Image:
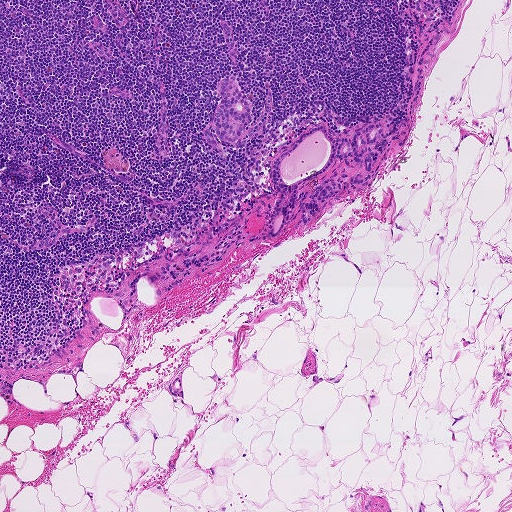
This is a crop of a whole-slide image: an H&E-stained breast-cancer sentinel lymph node section at roughly 5× magnification (the crop spans about 0.93 mm).
Question:
Where is the metastatic tumour in this field? Give each region's outline as (x, y) pixel points.
Answer:
Outlines of four tumour regions, largest first (closed clockwise paths, crop pixels): region 1: (382, 123), (380, 136), (367, 146), (375, 152), (372, 169), (361, 170), (352, 157), (334, 160), (325, 172), (297, 188), (296, 200), (287, 209), (284, 226), (274, 237), (268, 229), (279, 193), (272, 184), (273, 162), (300, 134), (318, 125), (326, 125), (334, 139), (351, 140), (366, 126); region 2: (224, 79), (237, 82), (241, 95), (251, 103), (247, 134), (237, 142), (224, 142), (218, 136), (214, 129), (214, 112), (222, 96), (216, 88), (217, 84); region 3: (331, 178), (341, 184), (340, 194), (325, 203), (317, 202), (319, 210), (317, 214), (313, 216), (309, 223), (305, 224), (299, 214), (296, 213), (298, 206), (310, 201), (309, 197), (313, 190), (327, 179); region 4: (370, 174), (370, 176), (370, 179), (359, 185), (350, 184), (350, 176), (354, 177), (355, 179), (359, 180).
The annotated tumour makes up about 5% of the crop.